Image:
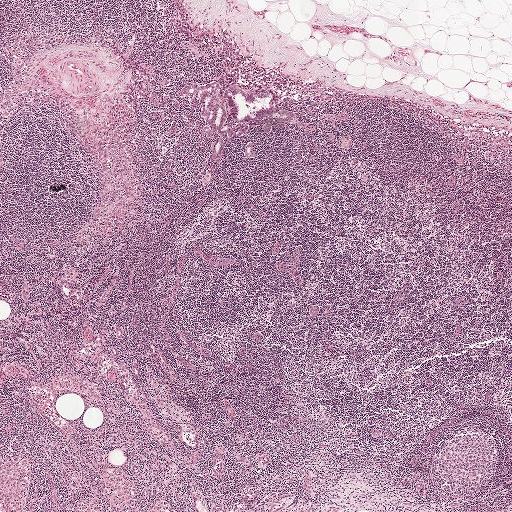
Lymph node section stained with H&E, from a whole-slide image of a breast-cancer sentinel node. Magnification about 2.5×, about 2.0 mm across the frame.
Question:
Where is the metastatic tumour in this field? Give each region's outline as (x, y) pixel points.
Answer:
Boundaries of three metastatic tumour regions, simplified and listed clockwise, largest first: region 1: (214, 82), (226, 88), (238, 85), (250, 93), (259, 87), (273, 88), (280, 95), (281, 107), (295, 112), (297, 122), (276, 123), (267, 135), (261, 122), (242, 138), (225, 137), (221, 160), (214, 160), (212, 140), (201, 131), (204, 120), (198, 102), (183, 96), (181, 88), (187, 83); region 2: (251, 142), (252, 143), (253, 145), (254, 151), (255, 155), (255, 156), (254, 157), (248, 157), (243, 156), (244, 150), (245, 145), (247, 143); region 3: (207, 171), (211, 172), (212, 176), (210, 183), (205, 186), (202, 186), (201, 184), (201, 182), (204, 173).
The annotated tumour makes up under 5% of the crop.

Image:
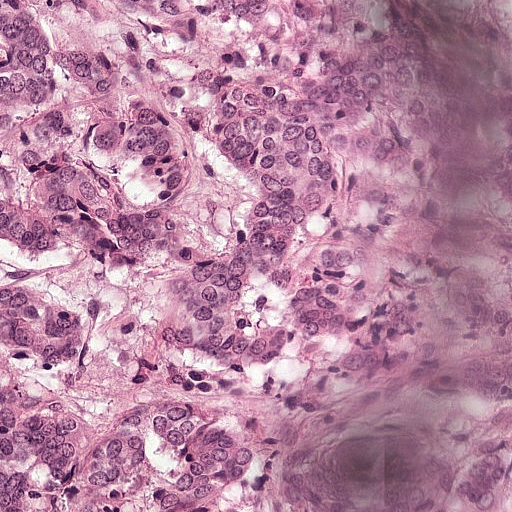
H&E-stained section of a sentinel lymph node (breast cancer), from a whole-slide image, viewed at about 20×: the field is about 0.25 mm across.
Question:
Where is the metastatic tumour in this field? Give each region's outline as (x, y) pixel points.
Answer:
Metastatic tumour outline, simplified to 14 points and listed clockwise in crop pixels (x, y): (0, 0), (359, 0), (359, 96), (340, 107), (340, 138), (310, 158), (279, 219), (268, 219), (268, 250), (248, 260), (238, 300), (238, 504), (246, 511), (0, 511).
About 55% of the image area is annotated as tumour.

Image:
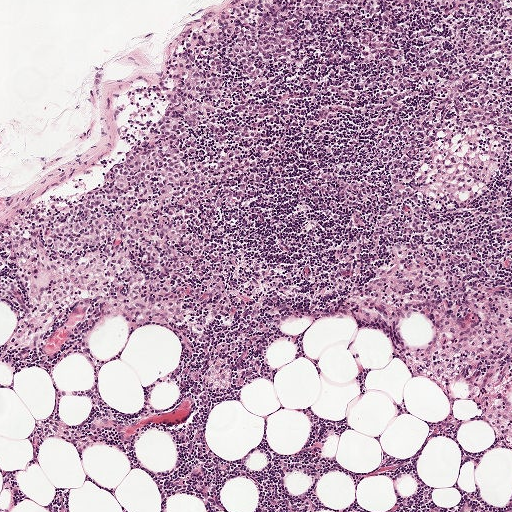
A 1-mm field of an H&E-stained sentinel lymph node from a breast-cancer patient (whole-slide image), shown at about 5×.
Question:
Where is the metastatic tumour in this field? Give each region's outline as (x, y) pixel points.
Answer:
The outlined metastatic tumour's edge, as a closed clockwise path of 21 points: (215, 0), (364, 0), (349, 17), (296, 37), (292, 68), (271, 90), (278, 121), (267, 135), (263, 177), (214, 230), (214, 265), (202, 286), (174, 284), (122, 252), (35, 248), (23, 238), (23, 222), (64, 209), (118, 161), (153, 116), (172, 56).
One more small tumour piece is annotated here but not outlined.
Tumour covers about 15% of the frame.

Image:
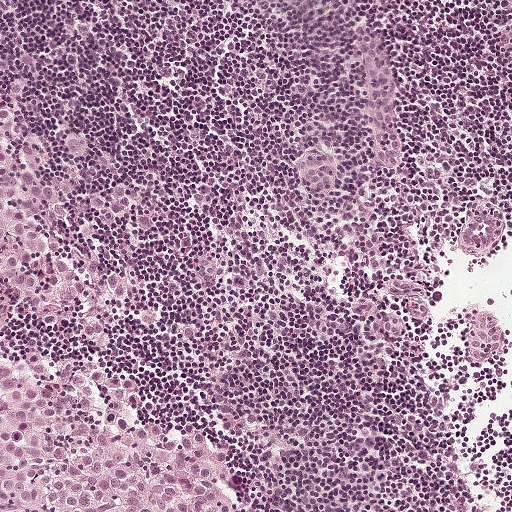
This is a crop of a whole-slide image: an H&E-stained breast-cancer sentinel lymph node section at roughly 10× magnification (the crop spans about 0.5 mm).
Question:
Where is the metastatic tumour in this field? Give each region's outline as (x, y) pixel points.
Answer:
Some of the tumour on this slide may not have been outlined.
Metastatic tumour outline, simplified to 15 points and listed clockwise in crop pixels (x, y): (0, 72), (30, 90), (32, 122), (64, 117), (142, 202), (148, 250), (134, 286), (158, 330), (147, 345), (114, 341), (104, 364), (154, 424), (225, 468), (252, 509), (0, 511).
The annotated tumour makes up about 25% of the crop.